Question: 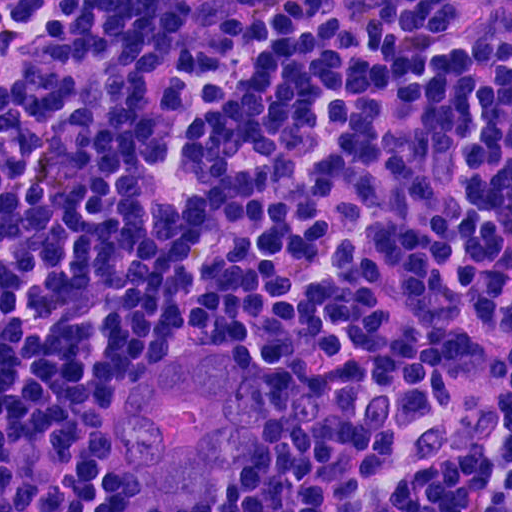
Which magnification is this H&E lymph node field most likely shown at?

Choices:
 (A) about 5×
 (B) about 20×
 (C) about 10×
 (D) about 2.5×
 (E) about 40×

Answer: (E) about 40×
A 0.12-mm field of an H&E-stained sentinel lymph node from a breast-cancer patient (whole-slide image), shown at about 40×.
One metastatic tumour region; its boundary, reduced to 12 corners and listed clockwise: (194, 346), (234, 356), (269, 377), (270, 417), (257, 457), (229, 486), (188, 506), (150, 491), (123, 460), (107, 420), (121, 386), (157, 363).
About 5% of this field is tumour.